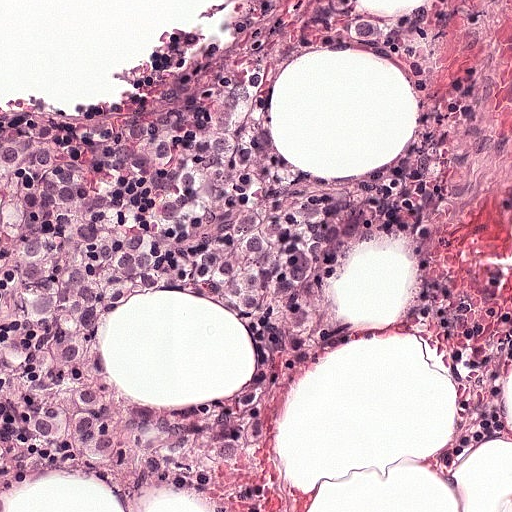
This is a crop of a whole-slide image: an H&E-stained breast-cancer sentinel lymph node section at roughly 20× magnification (the crop spans about 0.25 mm).
Question: Where is the metastatic tumour in this field? Give each region's outline as (x, y) pixel points.
Answer: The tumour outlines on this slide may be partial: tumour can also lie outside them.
Metastatic tumour outline, simplified to 22 points and listed clockwise in crop pixels (x, y): (210, 61), (244, 61), (266, 89), (253, 162), (326, 198), (325, 231), (314, 261), (249, 296), (233, 324), (118, 310), (91, 334), (78, 381), (91, 404), (225, 412), (238, 432), (238, 462), (212, 500), (125, 502), (72, 488), (0, 511), (0, 130), (54, 130).
About 35% of the image area is annotated as tumour.